Image:
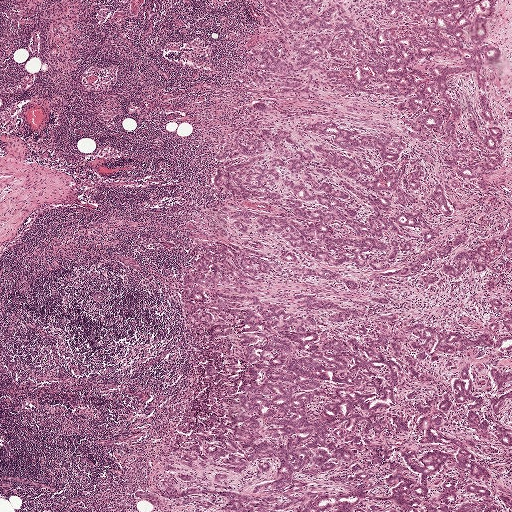
This is a crop of a whole-slide image: an H&E-stained breast-cancer sentinel lymph node section at roughly 2.5× magnification (the crop spans about 2.0 mm).
Question:
Where is the metastatic tumour in this field?
Answer:
One metastatic tumour region; its boundary, reduced to 22 corners and listed clockwise: (267, 0), (498, 0), (507, 58), (495, 99), (508, 159), (489, 200), (443, 233), (467, 232), (479, 245), (511, 223), (511, 511), (163, 511), (136, 497), (171, 454), (191, 399), (183, 283), (228, 202), (215, 182), (219, 148), (262, 99), (238, 79), (264, 46).
The annotated tumour makes up about 60% of the crop.